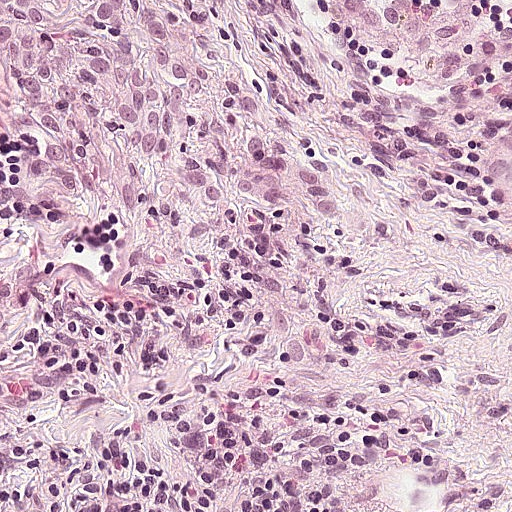
This is a crop of a whole-slide image: an H&E-stained breast-cancer sentinel lymph node section at roughly 20× magnification (the crop spans about 0.25 mm).
Tumour region outline (a closed clockwise path, crop pixels): (0, 0), (165, 0), (202, 50), (222, 50), (214, 93), (188, 102), (187, 135), (174, 164), (146, 170), (128, 147), (114, 144), (58, 189), (36, 185), (2, 144).
About 10% of this field is tumour.